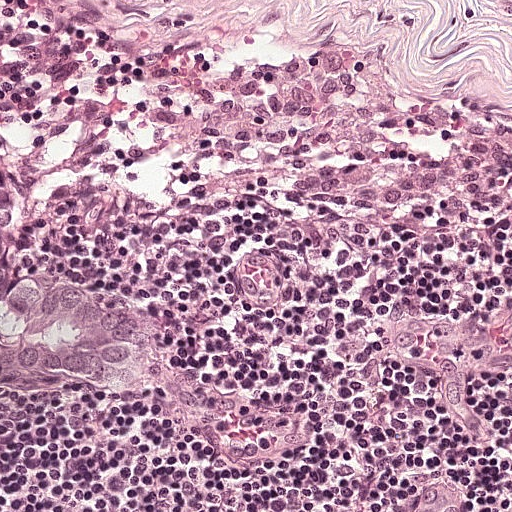
Lymph node section stained with H&E, from a whole-slide image of a breast-cancer sentinel node. Magnification about 20×, about 0.25 mm across the frame.
One metastatic tumour region; its boundary, reduced to 10 corners and listed clockwise: (0, 125), (35, 178), (33, 264), (79, 288), (148, 304), (167, 334), (166, 378), (146, 398), (76, 400), (2, 388).
About 10% of this field is tumour.